This is a crop of a whole-slide image: an H&E-stained breast-cancer sentinel lymph node section at roughly 40× magnification (the crop spans about 0.13 mm).
Question: 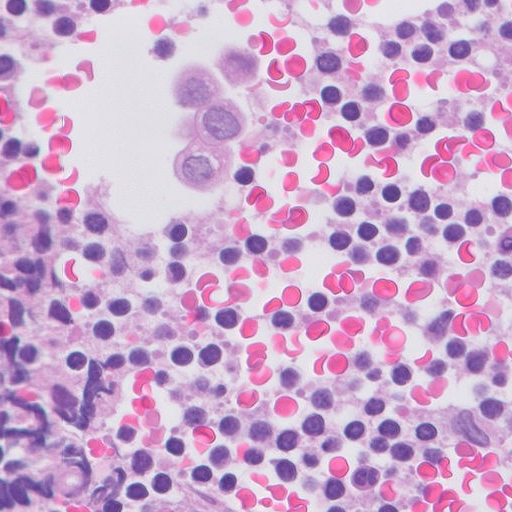
Roughly what share of this field is metastatic tumour?

Choices:
 (A) none: no tumour is outlined
 (B) about 50% or more
 (C) about 25% to 45%
 (D) about 5% or less
 (E) about 10% to 20%

Answer: (D) about 5% or less
About 5% of the field is tumour.
One metastatic tumour region; its boundary, reduced to 6 corners and listed clockwise: (284, 28), (285, 128), (221, 215), (153, 199), (155, 78), (198, 40).